Image:
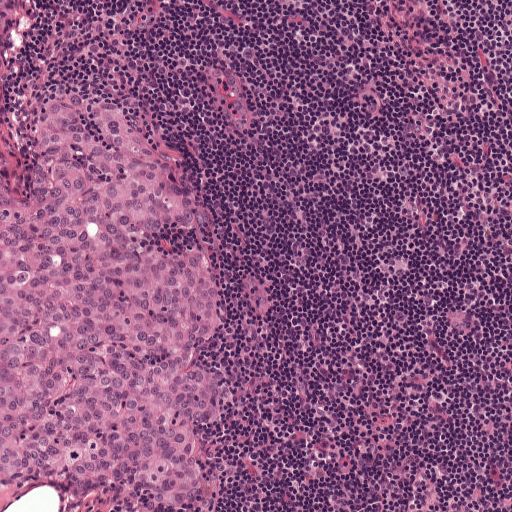
This is a crop of a whole-slide image: an H&E-stained breast-cancer sentinel lymph node section at roughly 10× magnification (the crop spans about 0.5 mm).
Question:
Outline the metastatic carcinoma in this image, as closed paths of (x, y) pixel coordinates.
Answer:
Boundaries of two metastatic tumour regions, simplified and listed clockwise, largest first: region 1: (65, 91), (133, 114), (190, 160), (213, 235), (221, 489), (189, 504), (44, 478), (0, 496), (0, 151), (13, 180), (34, 110); region 2: (0, 0), (21, 0), (19, 8), (8, 44), (0, 59).
About 30% of this field is tumour.